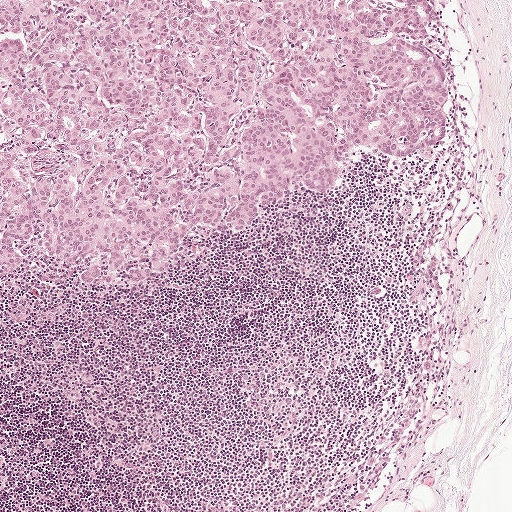
Lymph node section stained with H&E, from a whole-slide image of a breast-cancer sentinel node. Magnification about 5×, about 1 mm across the frame.
Question: Is there metastatic carcinoma in this field?
Answer: Yes.
The outlined metastatic tumour's edge, as a closed clockwise path of 19 points: (0, 0), (434, 0), (443, 21), (425, 46), (450, 96), (433, 164), (351, 149), (330, 194), (290, 195), (235, 237), (195, 226), (169, 272), (140, 285), (129, 282), (129, 265), (110, 288), (79, 282), (95, 260), (0, 269).
Tumour covers about 40% of the frame.

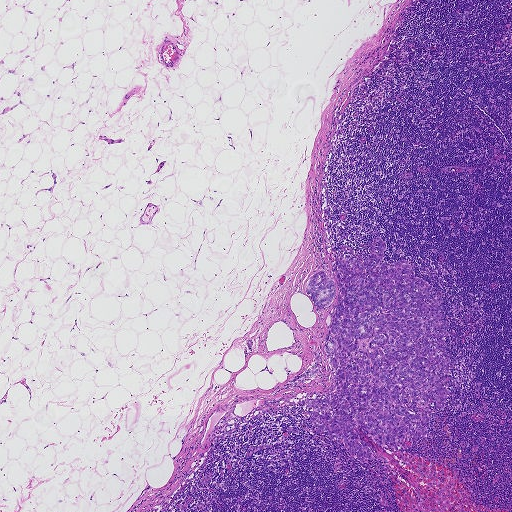
A 1.9-mm field of an H&E-stained sentinel lymph node from a breast-cancer patient (whole-slide image), shown at about 2.5×.
Question: Is there metastatic carcinoma in this field?
Answer: Yes.
Two metastatic tumour regions, each outlined as a closed clockwise path in crop pixels (x, y), largest first: region 1: (376, 236), (392, 263), (415, 264), (429, 298), (442, 298), (453, 366), (439, 378), (453, 393), (441, 410), (428, 404), (428, 435), (404, 448), (353, 428), (385, 459), (362, 462), (315, 430), (306, 398), (334, 385), (323, 349), (333, 264), (363, 264); region 2: (319, 271), (325, 271), (335, 284), (333, 299), (328, 308), (320, 308), (307, 295), (306, 285).
Tumour covers about 10% of the frame.

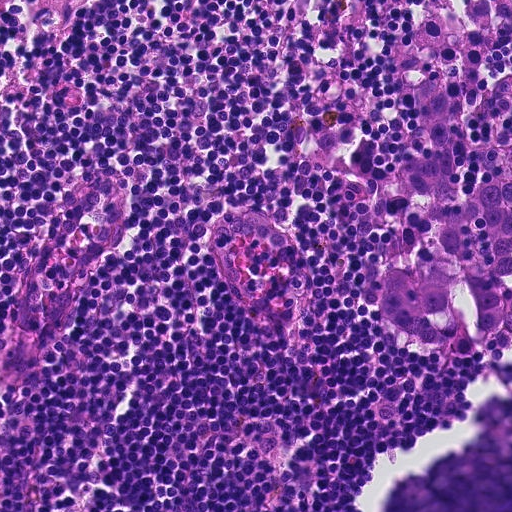
A 0.23-mm field of an H&E-stained sentinel lymph node from a breast-cancer patient (whole-slide image), shown at about 20×.
Question: Is there metastatic carcinoma in this field?
Answer: Yes.
The outlined metastatic tumour's edge, as a closed clockwise path of 18 points: (434, 76), (450, 96), (464, 196), (480, 183), (481, 158), (511, 135), (511, 332), (471, 355), (421, 344), (398, 334), (382, 314), (376, 289), (397, 242), (384, 220), (386, 196), (422, 128), (410, 104), (410, 78).
The annotated tumour makes up about 10% of the crop.

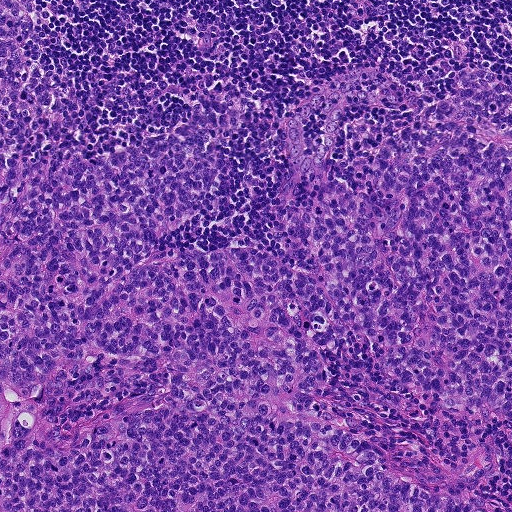
H&E-stained section of a sentinel lymph node (breast cancer), from a whole-slide image, viewed at about 10×: the field is about 0.46 mm across.
Question: Is there metastatic carcinoma in this field?
Answer: Yes.
Tumour region outline (a closed clockwise path, crop pixels): (0, 0), (25, 0), (40, 17), (39, 66), (89, 106), (79, 146), (87, 156), (112, 152), (146, 82), (178, 66), (238, 70), (284, 118), (310, 88), (360, 66), (430, 102), (454, 94), (460, 69), (487, 68), (510, 88), (511, 511), (0, 511).
About 85% of the image area is annotated as tumour.